A 0.93-mm field of an H&E-stained sentinel lymph node from a breast-cancer patient (whole-slide image), shown at about 5×.
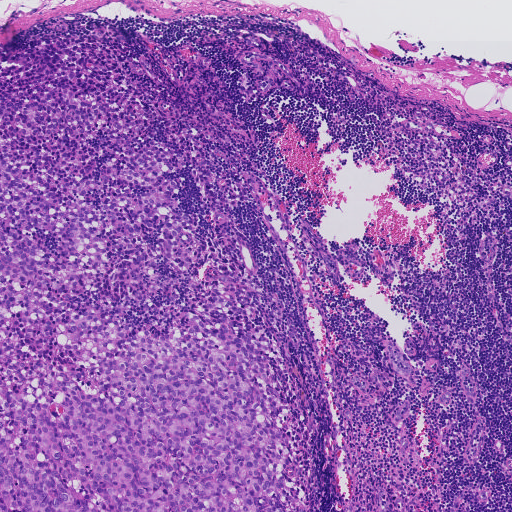
Boundaries of two metastatic tumour regions, simplified and listed clockwise, largest first: region 1: (57, 32), (113, 51), (140, 91), (124, 112), (148, 123), (140, 147), (181, 152), (164, 176), (182, 176), (173, 196), (209, 256), (195, 278), (160, 255), (150, 308), (120, 265), (66, 322), (96, 308), (164, 334), (224, 273), (246, 282), (309, 429), (308, 511), (0, 511), (0, 58); region 2: (89, 21), (102, 22), (124, 35), (131, 47), (124, 56), (116, 54), (109, 46), (108, 39), (92, 34), (85, 27).
The annotated tumour makes up about 40% of the crop.